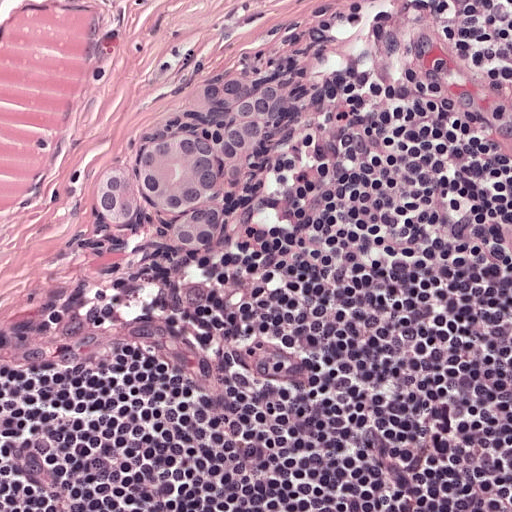
This is a crop of a whole-slide image: an H&E-stained breast-cancer sentinel lymph node section at roughly 20× magnification (the crop spans about 0.25 mm).
Metastatic tumour outline, simplified to 16 points and listed clockwise in crop pixels (x, y): (279, 76), (274, 129), (242, 182), (218, 202), (228, 222), (215, 248), (198, 252), (175, 245), (158, 215), (143, 226), (116, 232), (92, 210), (98, 170), (128, 146), (216, 122), (240, 99).
About 5% of the image area is annotated as tumour.